Question: 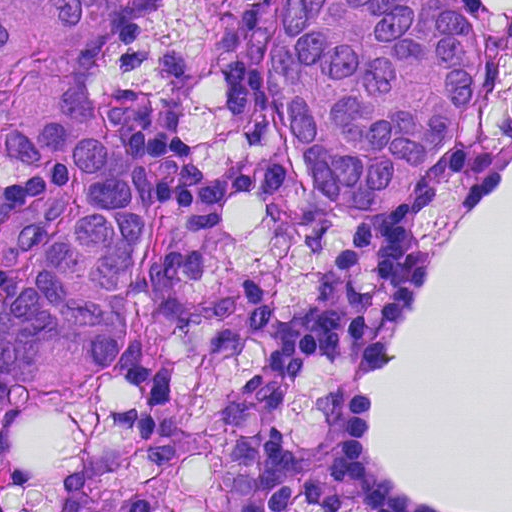
At roughly what magnification is this field shown?

Choices:
 (A) about 5×
 (B) about 40×
 (C) about 10×
 (D) about 20×
 (E) about 2.5×

Answer: (B) about 40×
A 0.12-mm field of an H&E-stained sentinel lymph node from a breast-cancer patient (whole-slide image), shown at about 40×.
Outlines of two tumour regions, largest first (closed clockwise paths, crop pixels): region 1: (0, 0), (144, 0), (97, 53), (99, 104), (167, 176), (167, 226), (111, 371), (69, 394), (20, 390), (0, 368), (0, 291), (31, 214), (28, 164), (0, 145); region 2: (276, 0), (466, 0), (481, 20), (477, 68), (440, 160), (405, 197), (358, 219), (314, 198), (263, 112), (259, 41).
The annotated tumour makes up about 35% of the crop.